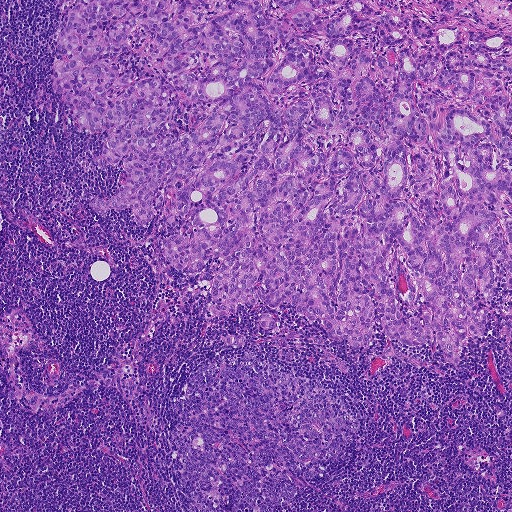
H&E-stained section of a sentinel lymph node (breast cancer), from a whole-slide image, viewed at about 5×: the field is about 0.93 mm across.
Boundaries of two metastatic tumour regions, simplified and listed clockwise, largest first: region 1: (454, 0), (444, 26), (511, 38), (511, 290), (505, 271), (479, 306), (487, 332), (456, 366), (379, 321), (354, 349), (286, 302), (272, 328), (259, 299), (204, 320), (213, 276), (160, 250), (179, 224), (89, 207), (122, 160), (100, 170), (111, 133), (76, 126), (50, 74), (86, 1); region 2: (245, 335), (246, 345), (237, 349), (227, 347), (219, 340), (219, 337), (225, 336).
About 50% of this field is tumour.